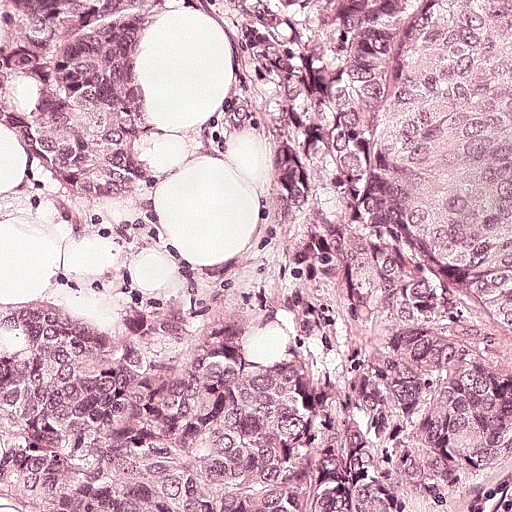
H&E-stained section of a sentinel lymph node (breast cancer), from a whole-slide image, viewed at about 20×: the field is about 0.25 mm across.
This field holds annotated metastatic tumour.
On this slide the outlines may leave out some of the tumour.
Metastatic tumour covers the whole field.
The annotated tumour makes up over 95% of the crop.